Question: 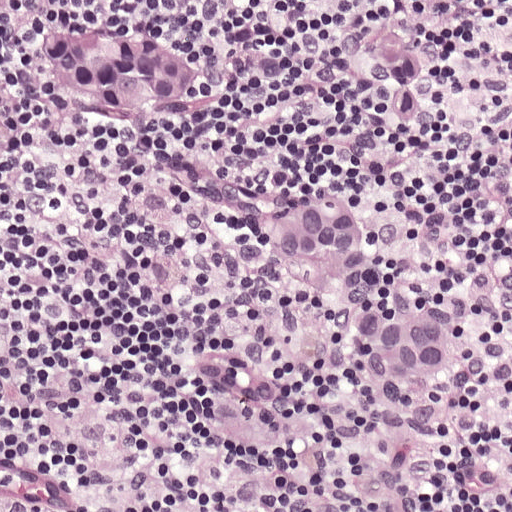
H&E-stained section of a sentinel lymph node (breast cancer), from a whole-slide image, viewed at about 20×: the field is about 0.25 mm across.
Estimate the proportion of this field that is metastatic tumour.

Choices:
 (A) about 50% or more
 (B) about 25% to 45%
 (C) about 5% or less
 (D) none: no tumour is outlined
 (E) about 10% to 20%

Answer: (B) about 25% to 45%
About 30% of the field is tumour.
Boundaries of two metastatic tumour regions, simplified and listed clockwise, largest first: region 1: (52, 2), (192, 30), (222, 76), (201, 118), (212, 168), (343, 190), (372, 228), (371, 301), (458, 299), (474, 320), (455, 432), (358, 424), (371, 511), (346, 412), (217, 461), (157, 386), (174, 342), (219, 334), (348, 405), (355, 311), (261, 286), (225, 198), (0, 79), (6, 24); region 2: (427, 46), (426, 102), (411, 122), (390, 121), (392, 55).
Question: 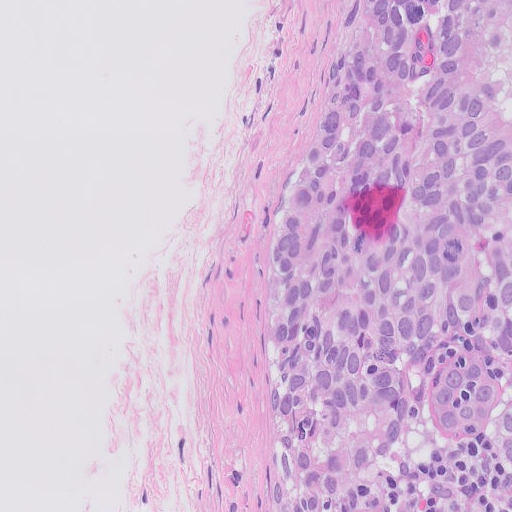
A 0.26-mm field of an H&E-stained sentinel lymph node from a breast-cancer patient (whole-slide image), shown at about 20×.
Estimate the proportion of this field that is metastatic tumour.

Choices:
 (A) about 10% to 20%
 (B) about 25% to 45%
 (C) none: no tumour is outlined
 (D) about 50% or more
 (E) about 5% or less

Answer: (B) about 25% to 45%
About 35% of the field is tumour.
Boundaries of two metastatic tumour regions, simplified and listed clockwise, largest first: region 1: (341, 0), (511, 0), (511, 383), (496, 352), (463, 330), (432, 356), (408, 434), (362, 486), (330, 511), (290, 510), (262, 431), (282, 270), (270, 227); region 2: (511, 408), (511, 473), (500, 468), (510, 428).
Question: 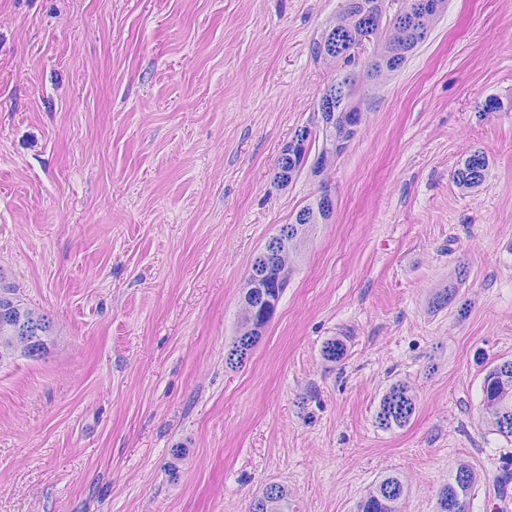
Lymph node section stained with H&E, from a whole-slide image of a breast-cancer sentinel node. Magnification about 20×, about 0.23 mm across the frame.
Estimate the proportion of this field that is metastatic tumour.

Choices:
 (A) about 5% or less
 (B) about 10% to 20%
 (C) about 50% or more
 (D) about 25% to 45%
 (E) none: no tumour is outlined

Answer: (C) about 50% or more
About 55% of the field is tumour.
Outlines of two tumour regions, largest first (closed clockwise paths, crop pixels): region 1: (331, 0), (511, 0), (511, 511), (143, 511), (154, 458), (256, 230), (250, 196), (324, 81), (307, 52); region 2: (0, 258), (30, 295), (68, 328), (66, 353), (41, 364), (14, 368), (0, 377).
Question: 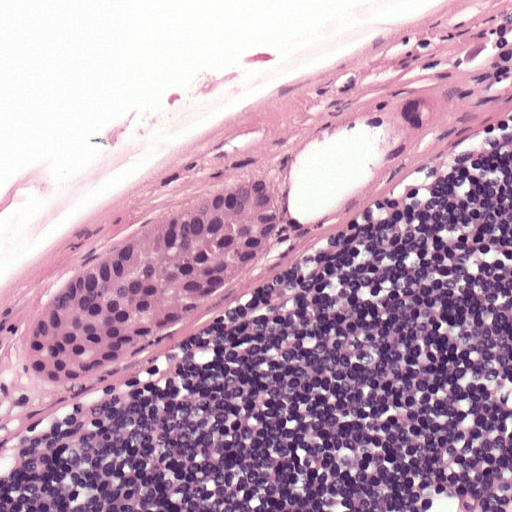
Lymph node section stained with H&E, from a whole-slide image of a breast-cancer sentinel node. Magnification about 20×, about 0.25 mm across the frame.
Estimate the proportion of this field that is metastatic tumour.

Choices:
 (A) none: no tumour is outlined
 (B) about 10% to 20%
 (C) about 25% to 45%
 (D) about 5% or less
 (E) about 50% or more

Answer: (B) about 10% to 20%
Tumour region outline (a closed clockwise path, crop pixels): (260, 173), (277, 186), (272, 248), (169, 332), (78, 387), (29, 378), (18, 348), (48, 300), (82, 260), (199, 179).
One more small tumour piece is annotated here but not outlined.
About 10% of the field is tumour.